Question: 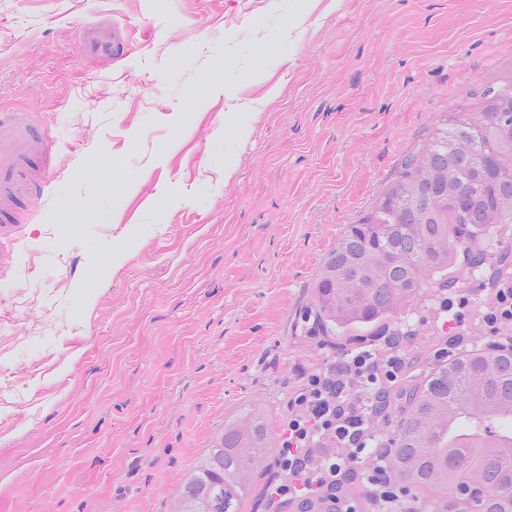
This is a crop of a whole-slide image: an H&E-stained breast-cancer sentinel lymph node section at roughly 20× magnification (the crop spans about 0.26 mm).
What fraction of the image area is metastatic tumour?

Choices:
 (A) about 10% to 20%
 (B) about 25% to 45%
 (C) about 50% or more
 (D) none: no tumour is outlined
 (E) about 5% or less

Answer: (B) about 25% to 45%
About 25% of the field is tumour.
Two metastatic tumour regions, each outlined as a closed clockwise path in crop pixels (x, y), largest first: region 1: (511, 321), (511, 511), (139, 511), (188, 446), (247, 404), (276, 402), (297, 424), (285, 486), (314, 479), (411, 370); region 2: (511, 51), (511, 237), (478, 269), (401, 318), (372, 327), (316, 318), (308, 289), (314, 262), (405, 140), (494, 58).